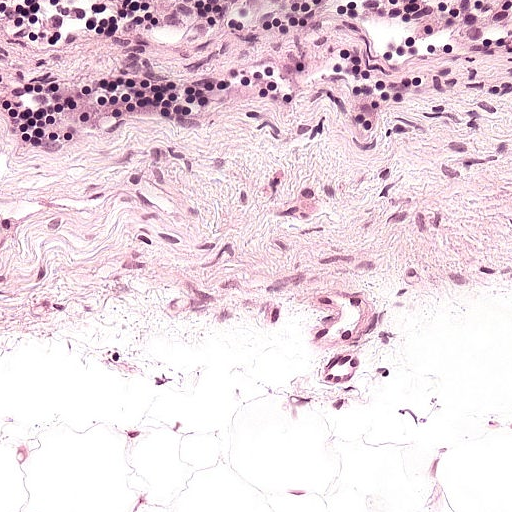
H&E-stained section of a sentinel lymph node (breast cancer), from a whole-slide image, viewed at about 20×: the field is about 0.25 mm across.